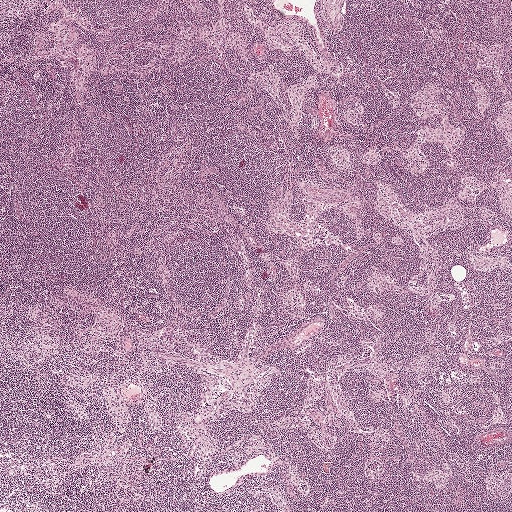
Lymph node section stained with H&E, from a whole-slide image of a breast-cancer sentinel node. Magnification about 2.5×, about 2.0 mm across the frame.
Question: Does this lymph node field contain metastatic tumour?
Answer: No. No metastatic tumour is outlined in this field.